Question: 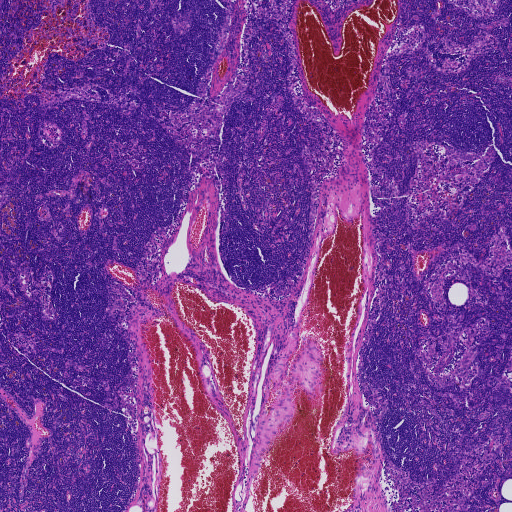
Which magnification is this H&E lymph node field most likely shown at?

Choices:
 (A) about 10×
 (B) about 2.5×
 (C) about 5×
 (D) about 20×
 (E) about 40×

Answer: (B) about 2.5×
A 1.9-mm field of an H&E-stained sentinel lymph node from a breast-cancer patient (whole-slide image), shown at about 2.5×.